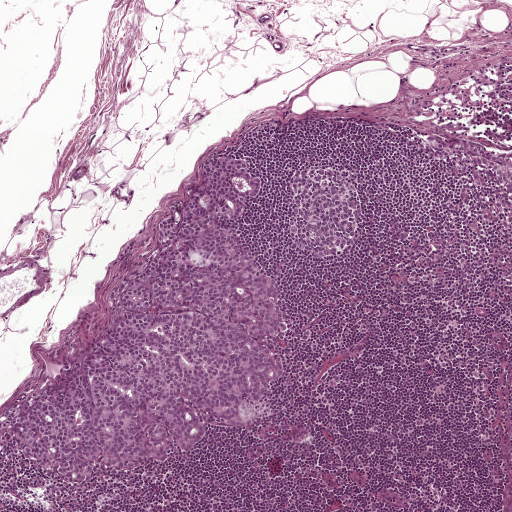
Lymph node section stained with H&E, from a whole-slide image of a breast-cancer sentinel node. Magnification about 5×, about 1 mm across the frame.
Question: Where is the metastatic tumour in this field?
Answer: Outlines of two tumour regions, largest first (closed clockwise paths, crop pixels): region 1: (204, 159), (256, 160), (268, 178), (239, 214), (252, 255), (280, 291), (287, 337), (280, 382), (256, 426), (210, 434), (167, 465), (112, 472), (90, 486), (60, 485), (18, 456), (0, 455), (0, 414), (60, 376), (100, 335), (109, 290), (145, 267), (160, 217); region 2: (432, 131), (469, 140), (496, 149), (511, 150), (511, 216), (496, 209), (491, 192), (470, 182), (458, 167), (430, 158), (424, 139).
Tumour covers about 20% of the frame.